Image:
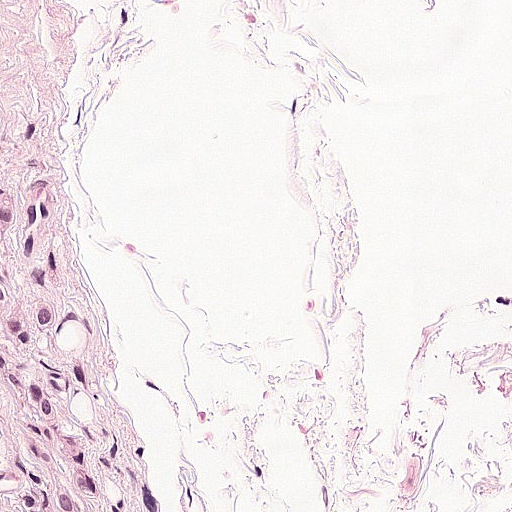
This is a crop of a whole-slide image: an H&E-stained breast-cancer sentinel lymph node section at roughly 20× magnification (the crop spans about 0.25 mm).
Question:
Show where the tumour is in this image.
Answer:
Metastatic tumour outline, simplified to 10 points and listed clockwise in crop pixels (x, y): (0, 120), (28, 138), (50, 176), (60, 225), (56, 332), (90, 361), (110, 392), (122, 418), (124, 511), (0, 511).
Tumour covers about 10% of the frame.